Image:
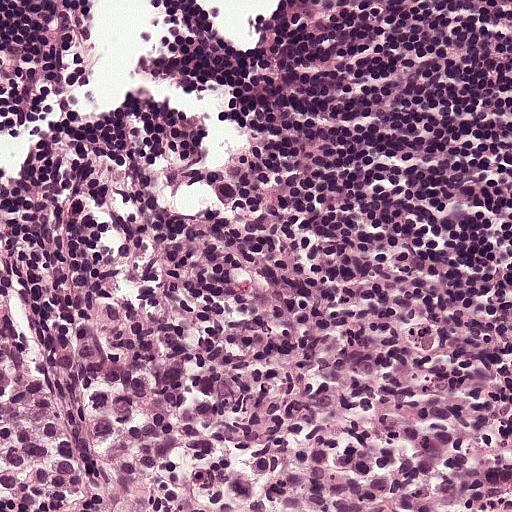
Lymph node section stained with H&E, from a whole-slide image of a breast-cancer sentinel node. Magnification about 20×, about 0.25 mm across the frame.
Question:
Is there metastatic carcinoma in this field?
Answer:
Yes.
Metastatic tumour outline, simplified to 9 points and listed clockwise in crop pixels (x, y): (0, 228), (48, 233), (134, 286), (191, 286), (317, 259), (482, 314), (510, 336), (511, 511), (0, 511).
Tumour covers about 45% of the frame.